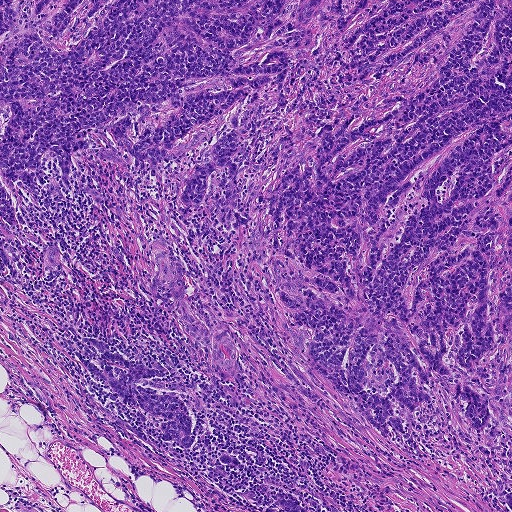
This is a crop of a whole-slide image: an H&E-stained breast-cancer sentinel lymph node section at roughly 5× magnification (the crop spans about 0.93 mm).
Question: Where is the metastatic tumour in this field? Give each region's outline as (x, y) pixel points.
Answer: Outlines of five tumour regions, largest first (closed clockwise paths, crop pixels): region 1: (0, 0), (511, 0), (511, 409), (499, 403), (493, 426), (472, 436), (438, 397), (410, 447), (388, 445), (297, 364), (252, 262), (177, 204), (179, 162), (120, 169), (86, 161), (71, 190), (5, 185), (26, 218), (25, 231), (4, 226), (15, 278), (0, 268); region 2: (78, 338), (89, 338), (170, 376), (140, 383), (173, 392), (189, 406), (197, 438), (191, 447), (180, 447), (170, 441), (159, 439), (154, 418), (144, 424), (126, 409), (112, 391), (84, 371), (70, 345); region 3: (275, 491), (286, 493), (296, 499), (304, 507), (309, 511), (282, 511), (281, 509), (272, 502); region 4: (220, 452), (231, 454), (240, 461), (243, 471), (223, 465), (220, 463); region 5: (509, 490), (511, 491), (511, 511), (501, 498).
The annotated tumour makes up about 60% of the crop.